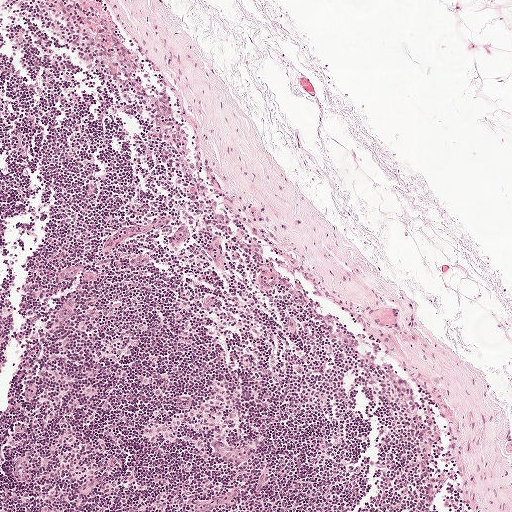
Lymph node section stained with H&E, from a whole-slide image of a breast-cancer sentinel node. Magnification about 5×, about 1 mm across the frame.
Question: Does this lymph node field contain metastatic tumour?
Answer: No, this field holds no outlined metastasis.